Question: 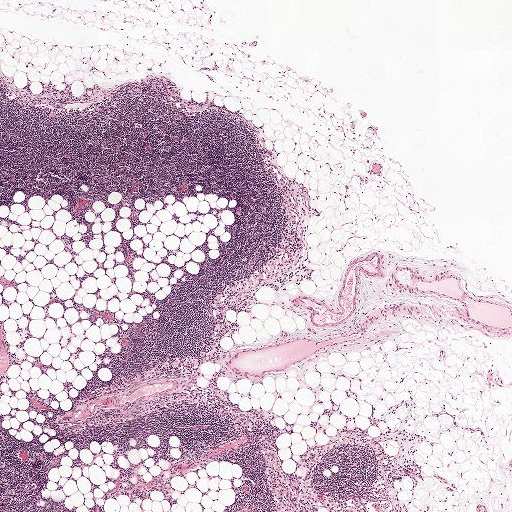
H&E-stained section of a sentinel lymph node (breast cancer), from a whole-slide image, viewed at about 2.5×: the field is about 2.0 mm across.
What fraction of the image area is metastatic tumour?

Choices:
 (A) about 25% to 45%
 (B) about 5% or less
 (C) none: no tumour is outlined
 (D) about 10% to 20%
 (E) about 50% or more

Answer: (C) none: no tumour is outlined
No metastatic tumour is outlined in this field.